Image:
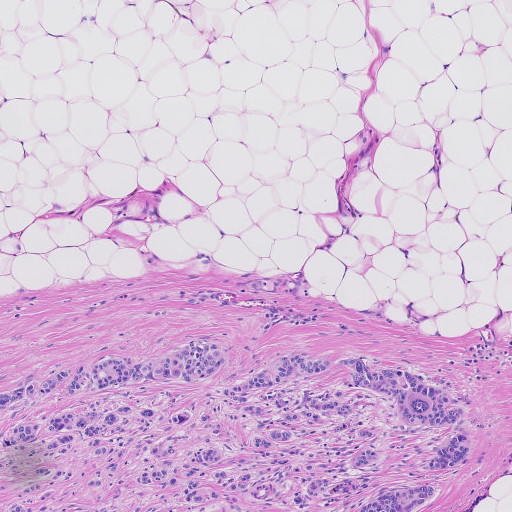
H&E-stained section of a sentinel lymph node (breast cancer), from a whole-slide image, viewed at about 5×: the field is about 0.93 mm across.
Question:
Trace the edge of each tumour region in this crop, as (x, y) pixel points.
Answer:
The outlined metastatic tumour's edge, as a closed clockwise path of 24 points: (201, 335), (230, 350), (218, 384), (295, 350), (332, 360), (309, 382), (320, 392), (350, 375), (336, 361), (360, 354), (463, 403), (469, 459), (436, 472), (426, 462), (451, 426), (414, 430), (389, 398), (343, 390), (382, 433), (366, 479), (439, 488), (422, 508), (0, 511), (0, 391).
About 25% of this field is tumour.